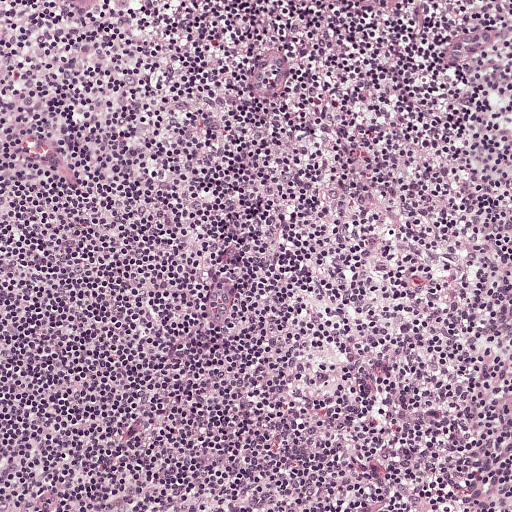
H&E-stained section of a sentinel lymph node (breast cancer), from a whole-slide image, viewed at about 10×: the field is about 0.5 mm across.